A 0.5-mm field of an H&E-stained sentinel lymph node from a breast-cancer patient (whole-slide image), shown at about 10×.
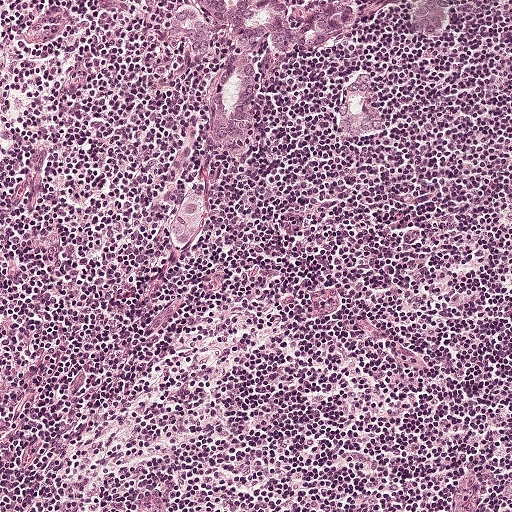
Boundaries of four metastatic tumour regions, simplified and listed clockwise, largest first: region 1: (173, 0), (393, 0), (366, 17), (348, 45), (331, 55), (278, 60), (263, 54), (267, 97), (244, 148), (218, 146), (211, 112), (211, 67), (196, 65), (188, 48), (168, 31), (168, 9); region 2: (366, 71), (371, 76), (376, 86), (378, 108), (385, 124), (384, 130), (379, 133), (372, 136), (354, 136), (334, 129), (336, 106), (343, 86), (350, 76); region 3: (463, 0), (458, 8), (452, 36), (430, 45), (418, 43), (406, 23), (407, 14), (414, 1); region 4: (190, 190), (207, 194), (210, 203), (210, 210), (200, 236), (191, 247), (182, 252), (171, 249), (166, 242), (166, 234), (179, 198).
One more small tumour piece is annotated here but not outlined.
About 10% of this field is tumour.